H&E-stained section of a sentinel lymph node (breast cancer), from a whole-slide image, viewed at about 5×: the field is about 1 mm across.
Image:
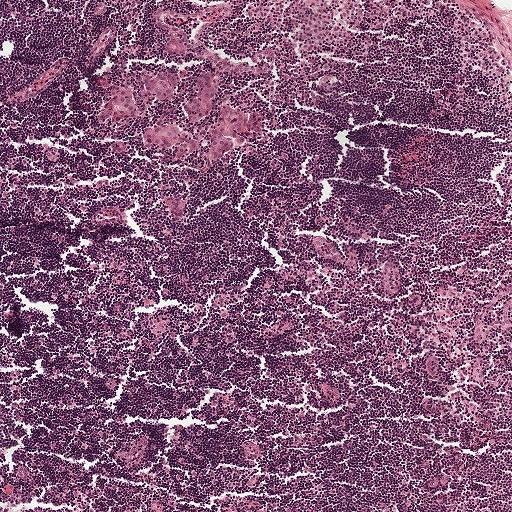
Question:
Where is the metastatic tumour in this field? Give each region's outline as (x, y) pixel points.
Answer:
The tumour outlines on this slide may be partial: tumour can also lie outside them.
Outlines of seven tumour regions, largest first (closed clockwise paths, crop pixels): region 1: (239, 106), (256, 112), (260, 115), (262, 126), (257, 135), (250, 135), (244, 130), (238, 131), (236, 136), (244, 138), (246, 144), (229, 152), (217, 161), (212, 161), (208, 159), (207, 156), (209, 139), (217, 118), (223, 109); region 2: (208, 69), (215, 72), (217, 97), (206, 118), (200, 123), (190, 123), (182, 116), (183, 106), (188, 93), (200, 73); region 3: (160, 126), (176, 126), (202, 140), (206, 145), (205, 149), (201, 153), (189, 154), (180, 158), (177, 154), (181, 145), (168, 150), (153, 147), (144, 140), (146, 128); region 4: (127, 82), (134, 84), (139, 100), (139, 119), (120, 119), (106, 124), (98, 124), (95, 122), (98, 111), (116, 95), (121, 84); region 5: (169, 68), (178, 73), (176, 99), (159, 102), (149, 96), (139, 80), (140, 69), (146, 72); region 6: (168, 198), (178, 198), (186, 201), (185, 216), (182, 221), (177, 221), (172, 219), (164, 203), (164, 200); region 7: (119, 140), (125, 145), (126, 145), (126, 151), (126, 153), (124, 153), (116, 152), (114, 148), (108, 146), (108, 144).
About 5% of the image area is annotated as tumour.